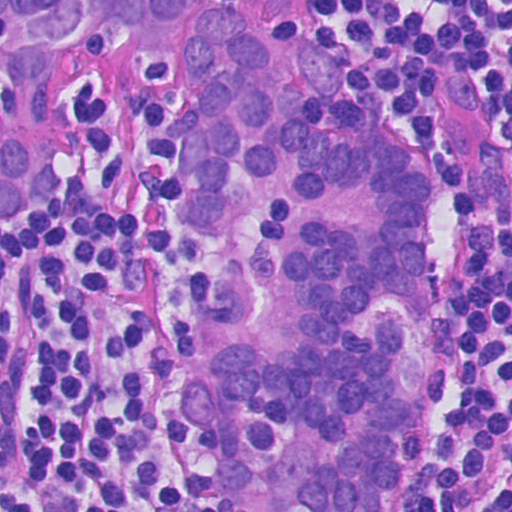
H&E-stained section of a sentinel lymph node (breast cancer), from a whole-slide image, viewed at about 40×: the field is about 0.12 mm across.
Question: Where is the metastatic tumour in this field?
Answer: One metastatic tumour region; its boundary, reduced to 21 corners and listed clockwise: (0, 0), (223, 0), (358, 77), (436, 171), (430, 232), (441, 353), (393, 511), (230, 511), (207, 438), (173, 414), (191, 310), (222, 258), (169, 207), (185, 180), (170, 47), (107, 25), (73, 44), (55, 120), (71, 178), (52, 202), (0, 223).
Tumour covers about 50% of the frame.